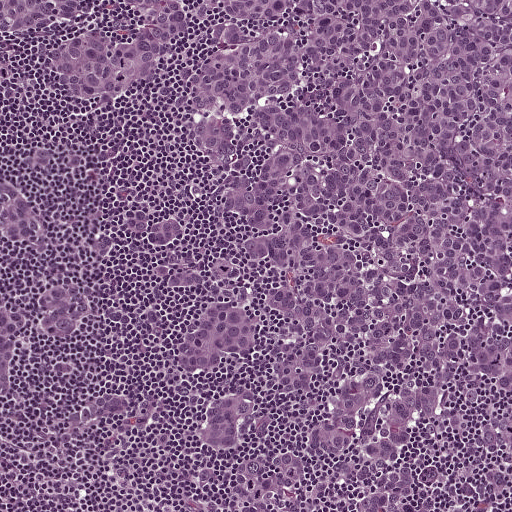
This is a crop of a whole-slide image: an H&E-stained breast-cancer sentinel lymph node section at roughly 10× magnification (the crop spans about 0.5 mm).
Metastatic tumour outline, simplified to 22 points and listed clockwise in crop pixels (x, y): (0, 0), (511, 0), (511, 511), (227, 511), (184, 474), (185, 374), (132, 434), (64, 430), (178, 356), (198, 311), (139, 260), (82, 340), (19, 344), (0, 408), (0, 172), (71, 246), (202, 188), (144, 94), (22, 178), (76, 110), (28, 44), (12, 90).
About 80% of this field is tumour.